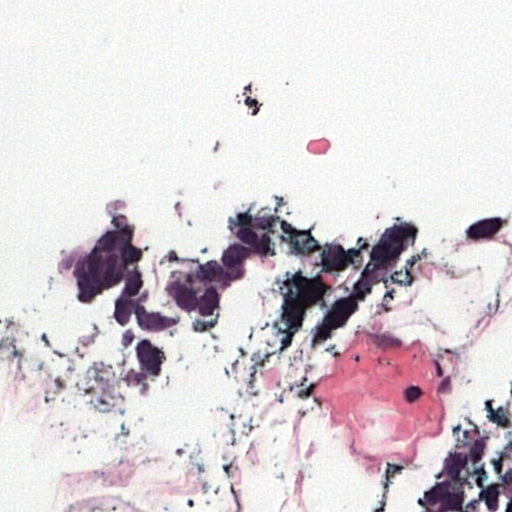
A 0.12-mm field of an H&E-stained sentinel lymph node from a breast-cancer patient (whole-slide image), shown at about 40×.
Boundaries of three metastatic tumour regions, simplified and listed clockwise, largest first: region 1: (135, 183), (182, 230), (294, 192), (292, 256), (134, 393), (38, 284), (90, 202); region 2: (511, 392), (511, 511), (410, 511), (411, 495), (471, 403); region 3: (511, 181), (511, 248), (451, 234).
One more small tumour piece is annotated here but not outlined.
About 15% of the image area is annotated as tumour.